Question: 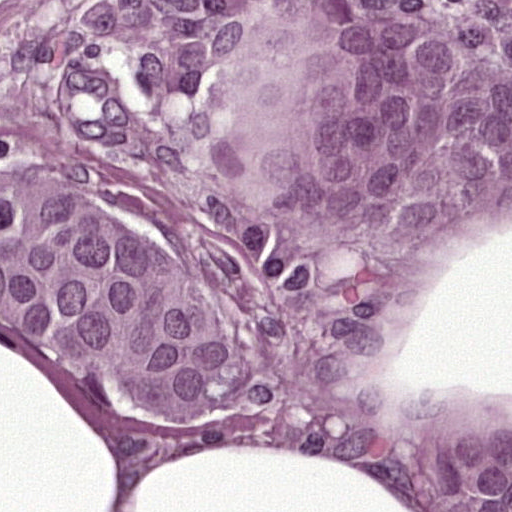
At roughly what magnification is this field shown?

Choices:
 (A) about 2.5×
 (B) about 10×
 (C) about 5×
 (D) about 40×
 (E) about 20×

Answer: (D) about 40×
This is a crop of a whole-slide image: an H&E-stained breast-cancer sentinel lymph node section at roughly 40× magnification (the crop spans about 0.12 mm).
Three metastatic tumour regions, each outlined as a closed clockwise path in crop pixels (x, y), largest first: region 1: (372, 16), (480, 48), (511, 84), (505, 202), (395, 230), (304, 212), (258, 177), (254, 121), (291, 77), (316, 27); region 2: (19, 166), (99, 197), (221, 309), (241, 355), (207, 432), (47, 368), (0, 329), (0, 188); region 3: (474, 415), (511, 417), (511, 511), (449, 511), (421, 471), (428, 425).
The annotated tumour makes up about 35% of the crop.